This is a crop of a whole-slide image: an H&E-stained breast-cancer sentinel lymph node section at roughly 40× magnification (the crop spans about 0.12 mm).
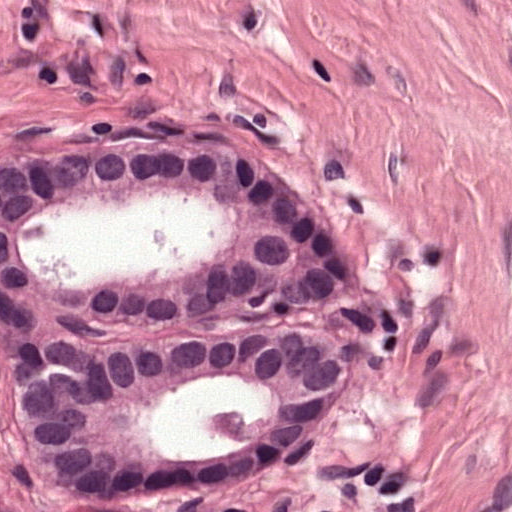
Question: Which parts of this field are metastatic tumour?
Answer: One metastatic tumour region; its boundary, reduced to 12 corners and listed clockwise: (192, 121), (238, 132), (312, 174), (370, 234), (407, 310), (385, 392), (333, 461), (253, 494), (163, 507), (41, 503), (0, 446), (0, 155).
Tumour covers about 50% of the frame.